Image:
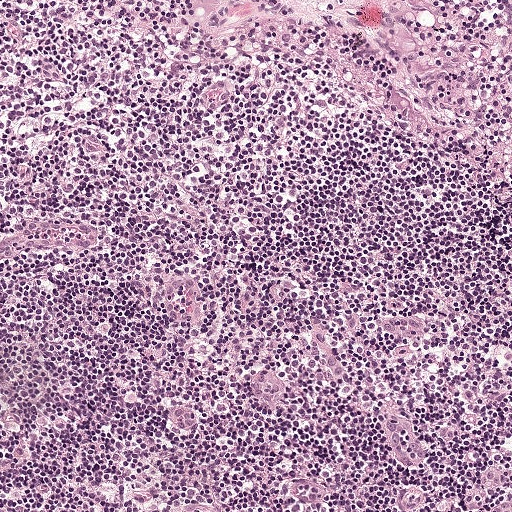
A 0.5-mm field of an H&E-stained sentinel lymph node from a breast-cancer patient (whole-slide image), shown at about 10×.
Question:
Does this lymph node field contain metastatic tumour?
Answer:
No. No metastatic tumour is outlined in this field.